This is a crop of a whole-slide image: an H&E-stained breast-cancer sentinel lymph node section at roughly 20× magnification (the crop spans about 0.25 mm).
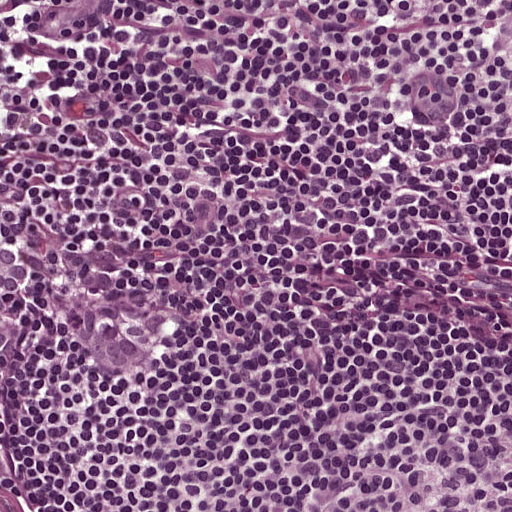
Outlines of two tumour regions, largest first (closed clockwise paths, crop pixels): region 1: (72, 234), (134, 276), (158, 308), (136, 320), (156, 346), (140, 379), (109, 378), (71, 359), (38, 310), (24, 304), (22, 341), (0, 411), (0, 240), (52, 267); region 2: (0, 454), (10, 486), (14, 511), (0, 511).
About 5% of the image area is annotated as tumour.